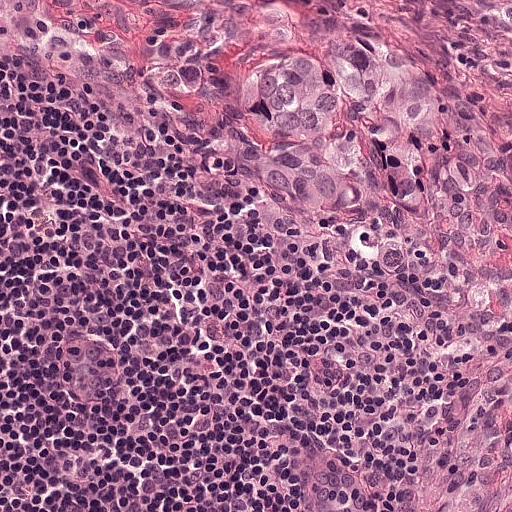
A 0.25-mm field of an H&E-stained sentinel lymph node from a breast-cancer patient (whole-slide image), shown at about 20×.
Metastatic tumour outline, simplified to 15 points and listed clockwise in crop pixels (x, y): (388, 34), (416, 46), (440, 74), (444, 96), (420, 158), (370, 226), (285, 240), (257, 228), (234, 202), (230, 163), (251, 118), (251, 98), (236, 76), (290, 46), (354, 44).
About 15% of the image area is annotated as tumour.